Question: 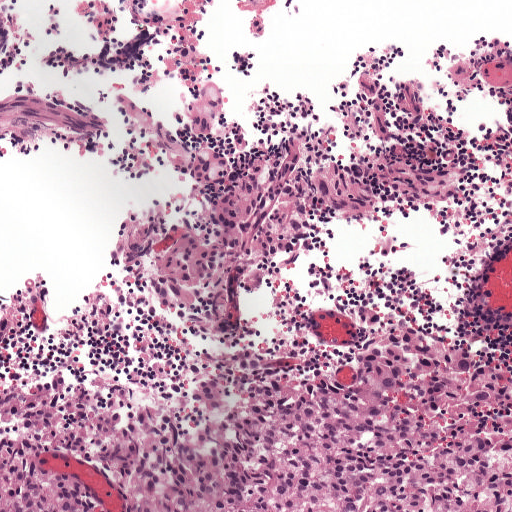
H&E-stained section of a sentinel lymph node (breast cancer), from a whole-slide image, viewed at about 10×: the field is about 0.5 mm across.
About how much of this crop is taken up by metastatic carcinoma?

Choices:
 (A) about 10% to 20%
 (B) about 25% to 45%
 (C) about 50% or more
 (D) none: no tumour is outlined
 (E) about 5% or less

Answer: (C) about 50% or more
About 50% of the field is tumour.
Outlines of two tumour regions, largest first (closed clockwise paths, crop pixels): region 1: (261, 151), (406, 152), (440, 164), (453, 199), (422, 220), (308, 240), (275, 258), (258, 292), (362, 328), (444, 328), (511, 360), (511, 511), (0, 511), (0, 287), (40, 277), (76, 381), (146, 401), (183, 390), (195, 356), (176, 324), (106, 305), (92, 270), (134, 211), (207, 204); region 2: (0, 0), (36, 0), (42, 52), (126, 107), (88, 169), (0, 156).